Question: 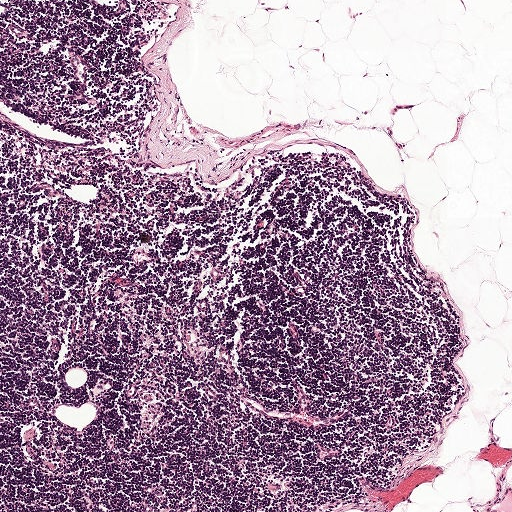
Lymph node section stained with H&E, from a whole-slide image of a breast-cancer sentinel node. Magnification about 5×, about 1 mm across the frame.
Estimate the proportion of this field that is metastatic tumour.

Choices:
 (A) about 50% or more
 (B) about 10% to 20%
 (C) about 25% to 45%
 (D) about 5% or less
 (E) none: no tumour is outlined

Answer: (E) none: no tumour is outlined
No metastatic tumour is outlined in this field.